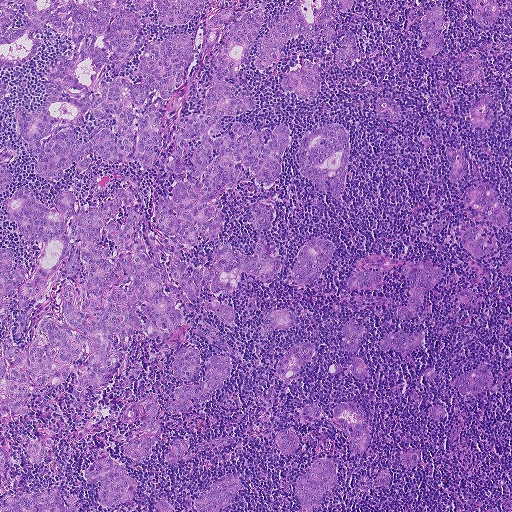
A 0.93-mm field of an H&E-stained sentinel lymph node from a breast-cancer patient (whole-slide image), shown at about 5×.
Eight metastatic tumour regions, each outlined as a closed clockwise path in crop pixels (x, y), largest first: region 1: (0, 0), (147, 1), (149, 12), (128, 6), (150, 18), (135, 35), (149, 34), (123, 71), (87, 57), (76, 66), (98, 92), (119, 79), (142, 84), (146, 42), (183, 33), (194, 46), (171, 98), (154, 91), (131, 104), (134, 114), (153, 103), (161, 114), (152, 165), (93, 152), (86, 170), (72, 162), (59, 181), (36, 178), (15, 111), (49, 95), (56, 56), (72, 56), (71, 27), (61, 41), (47, 23), (32, 58), (2, 68); region 2: (332, 123), (342, 125), (346, 129), (349, 140), (348, 173), (341, 193), (342, 204), (328, 193), (318, 189), (302, 175), (298, 170), (298, 165), (298, 149), (301, 139), (308, 131); region 3: (330, 0), (334, 39), (327, 44), (324, 34), (319, 32), (312, 39), (302, 36), (292, 39), (285, 45), (283, 50), (286, 54), (282, 58), (273, 62), (267, 70), (258, 70), (253, 62), (254, 45), (292, 2); region 4: (102, 455), (112, 459), (124, 469), (126, 475), (135, 480), (134, 497), (131, 502), (115, 506), (104, 506), (99, 502), (96, 496), (101, 486), (100, 480), (94, 484), (88, 483), (86, 479), (93, 462); region 5: (222, 354), (230, 361), (231, 372), (222, 386), (218, 390), (215, 390), (210, 400), (199, 403), (192, 398), (190, 410), (186, 413), (169, 413), (166, 409), (168, 404), (178, 401), (175, 397), (174, 392), (178, 387), (188, 384), (199, 383), (207, 360), (210, 356); region 6: (322, 237), (332, 243), (334, 248), (334, 253), (318, 281), (314, 284), (293, 285), (285, 285), (283, 280), (289, 276), (300, 251), (306, 242); region 7: (50, 487), (56, 487), (62, 494), (73, 493), (80, 498), (77, 503), (76, 511), (1, 511), (0, 497), (40, 492); region 8: (319, 458), (330, 459), (335, 469), (337, 480), (336, 485), (322, 494), (320, 504), (312, 511), (301, 511), (300, 500), (295, 490), (296, 484), (300, 475), (309, 469), (314, 459).
One more annotated tumour region covers about 15% of the frame and lies mostly in its left half.
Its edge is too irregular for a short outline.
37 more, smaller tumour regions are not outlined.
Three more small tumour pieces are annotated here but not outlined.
Tumour covers about 40% of the frame.